Image:
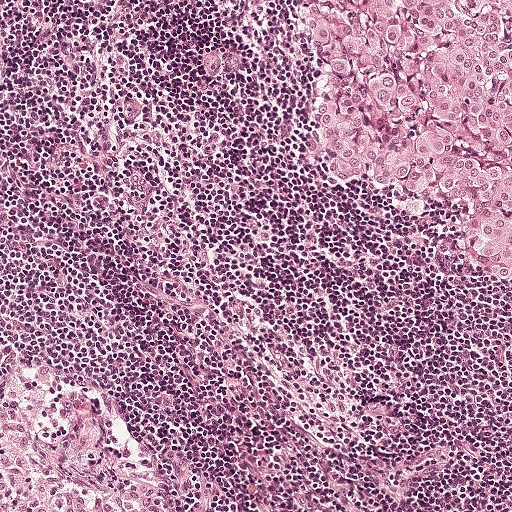
This is a crop of a whole-slide image: an H&E-stained breast-cancer sentinel lymph node section at roughly 10× magnification (the crop spans about 0.5 mm).
Question:
Does this lymph node field contain metastatic tumour?
Answer:
Yes.
The outlined metastatic tumour's edge, as a closed clockwise path of 7 points: (511, 0), (511, 280), (451, 264), (422, 217), (319, 170), (306, 141), (294, 4).
Tumour covers about 20% of the frame.

Image:
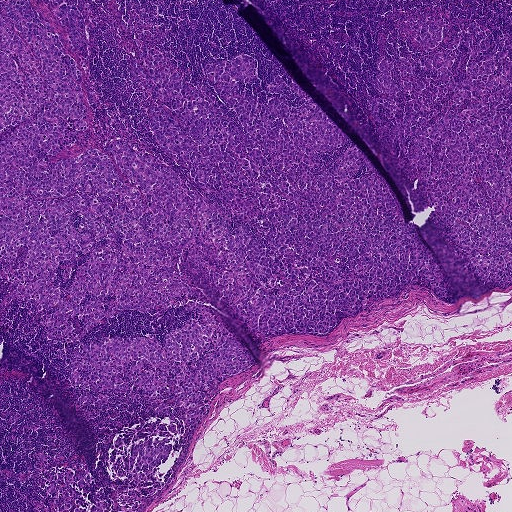
Lymph node section stained with H&E, from a whole-slide image of a breast-cancer sentinel node. Magnification about 2.5×, about 1.9 mm across the frame.
Question:
Does this lymph node field contain metastatic tumour?
Answer:
Yes.
Five metastatic tumour regions, each outlined as a closed clockwise path in crop pixels (x, y), largest first: region 1: (0, 0), (31, 0), (81, 71), (50, 0), (82, 16), (91, 116), (77, 145), (121, 138), (224, 204), (155, 139), (119, 0), (241, 130), (206, 64), (254, 58), (238, 92), (260, 110), (301, 104), (294, 81), (345, 135), (319, 166), (357, 145), (446, 295), (414, 282), (326, 336), (262, 348), (196, 273), (256, 364), (194, 430), (182, 405), (154, 409), (169, 391), (83, 402), (57, 350), (163, 346), (199, 314), (126, 309), (51, 346), (40, 320), (61, 307), (0, 283); region 2: (470, 21), (474, 43), (490, 40), (478, 61), (511, 41), (504, 287), (474, 271), (429, 215), (379, 137), (389, 110), (373, 121), (368, 101), (380, 98), (378, 58), (407, 58), (416, 68), (404, 78), (415, 81), (429, 74), (420, 58), (445, 51); region 3: (70, 467), (74, 471), (82, 467), (87, 468), (91, 476), (90, 481), (85, 483), (82, 486), (78, 489), (84, 496), (85, 501), (90, 501), (88, 511), (57, 511), (55, 510), (53, 505), (54, 501), (57, 498), (52, 496), (48, 493), (50, 488), (49, 479), (51, 475), (64, 472), (66, 468); region 4: (152, 436), (153, 440), (156, 436), (164, 439), (168, 437), (171, 440), (169, 443), (173, 444), (170, 457), (165, 464), (155, 468), (152, 476), (148, 478), (135, 482), (129, 476), (116, 475), (114, 471), (122, 455), (141, 438), (144, 441); region 5: (430, 23), (445, 26), (446, 30), (442, 35), (440, 42), (435, 47), (423, 46), (414, 39), (416, 32), (423, 24).
Tumour covers about 50% of the frame.

Image:
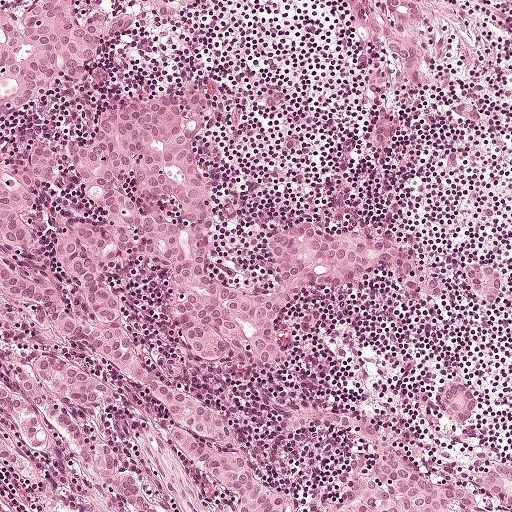
Lymph node section stained with H&E, from a whole-slide image of a breast-cancer sentinel node. Magnification about 10×, about 0.5 mm across the frame.
Question:
Does this lymph node field contain metastatic tumour?
Answer:
Yes.
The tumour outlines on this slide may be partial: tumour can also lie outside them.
Outlines of two tumour regions, largest first (closed clockwise paths, crop pixels): region 1: (142, 90), (211, 95), (193, 154), (212, 216), (202, 266), (218, 284), (267, 288), (262, 239), (298, 223), (412, 242), (300, 299), (279, 354), (254, 368), (186, 357), (145, 264), (110, 284), (134, 345), (218, 407), (288, 511), (220, 505), (174, 452), (170, 414), (79, 347), (139, 483), (184, 511), (124, 511), (57, 443), (38, 458), (4, 432), (0, 167), (37, 145), (60, 152), (34, 213), (54, 254), (60, 230), (95, 213), (75, 138); region 2: (40, 0), (77, 0), (81, 11), (108, 16), (136, 13), (146, 19), (134, 32), (108, 42), (79, 80), (64, 84), (55, 78), (43, 104), (29, 116), (16, 120), (0, 120), (0, 5), (22, 10).
The annotated tumour makes up about 35% of the crop.

Image:
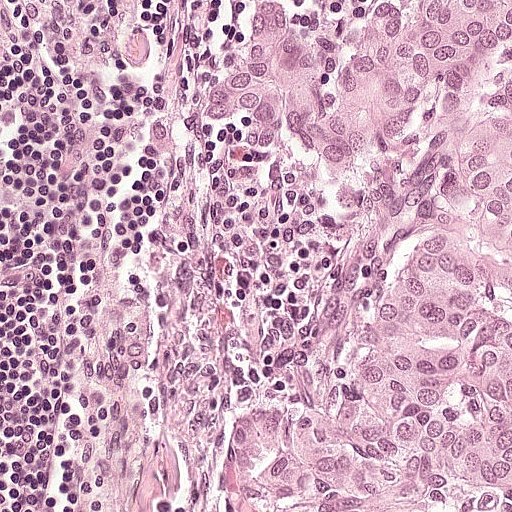
A 0.25-mm field of an H&E-stained sentinel lymph node from a breast-cancer patient (whole-slide image), shown at about 20×.
Question:
Does this lymph node field contain metastatic tumour?
Answer:
Yes.
One metastatic tumour region; its boundary, reduced to 14 corners and listed clockwise: (511, 0), (511, 511), (223, 511), (236, 424), (320, 320), (360, 210), (336, 171), (210, 134), (198, 102), (273, 11), (286, 34), (338, 60), (364, 40), (381, 6).
About 45% of this field is tumour.